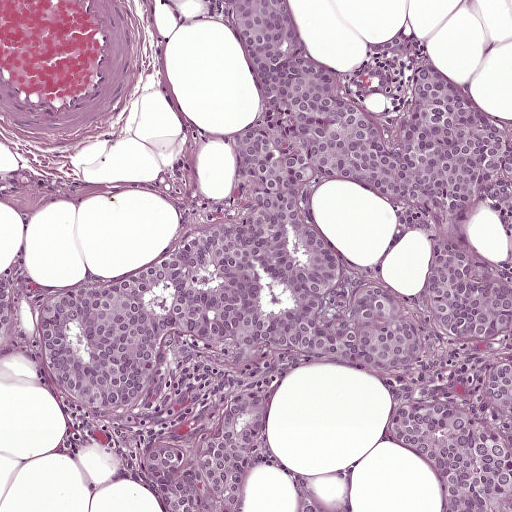
A 0.5-mm field of an H&E-stained sentinel lymph node from a breast-cancer patient (whole-slide image), shown at about 10×.
Boundaries of three metastatic tumour regions, simplified and listed clockwise, largest first: region 1: (213, 0), (289, 0), (310, 65), (368, 135), (396, 124), (410, 75), (438, 69), (500, 119), (511, 511), (441, 511), (391, 430), (398, 401), (349, 362), (259, 375), (210, 351), (99, 406), (0, 348), (0, 284), (87, 295), (226, 229), (233, 137), (266, 109); region 2: (242, 389), (272, 397), (263, 458), (244, 482), (238, 511), (161, 511), (138, 459), (212, 399); region 3: (316, 456), (345, 466), (344, 497), (348, 511), (289, 511), (291, 504), (290, 474).
Tumour covers about 50% of the frame.